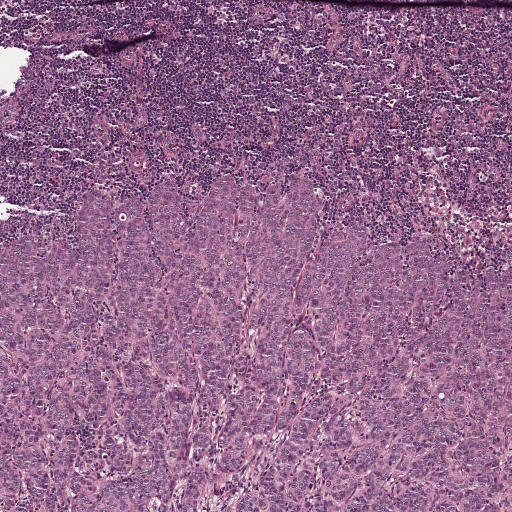
A 1-mm field of an H&E-stained sentinel lymph node from a breast-cancer patient (whole-slide image), shown at about 5×.
Question: Where is the metastatic tumour in this field? Give each region's outline as (x, y) pixel points.
Answer: One metastatic tumour region; its boundary, reduced to 20 corners and listed clockwise: (222, 170), (262, 183), (302, 175), (324, 198), (318, 229), (365, 224), (367, 254), (425, 238), (475, 272), (511, 265), (511, 511), (0, 511), (0, 219), (22, 215), (58, 233), (89, 189), (108, 188), (120, 201), (172, 177), (191, 210).
About 60% of the image area is annotated as tumour.